Image:
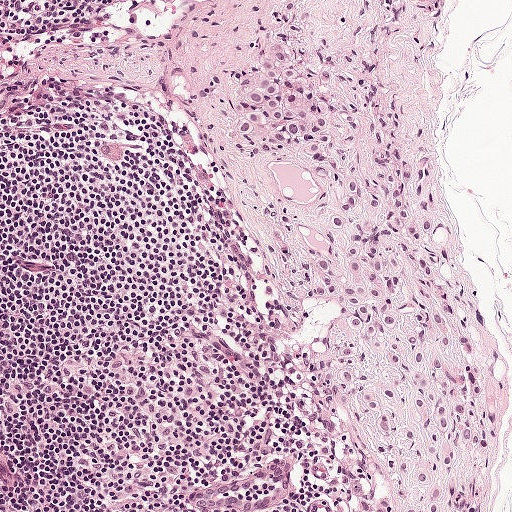
H&E-stained section of a sentinel lymph node (breast cancer), from a whole-slide image, viewed at about 10×: the field is about 0.5 mm across.
Question:
Where is the metastatic tumour in this field?
Answer:
The outlined metastatic tumour's edge, as a closed clockwise path of 24 points: (268, 43), (317, 64), (354, 118), (408, 128), (430, 156), (432, 234), (465, 277), (472, 349), (496, 409), (482, 456), (451, 456), (456, 511), (367, 511), (394, 494), (393, 463), (336, 386), (339, 311), (304, 265), (325, 237), (314, 217), (325, 189), (282, 156), (226, 140), (236, 80).
Tumour covers about 20% of the frame.